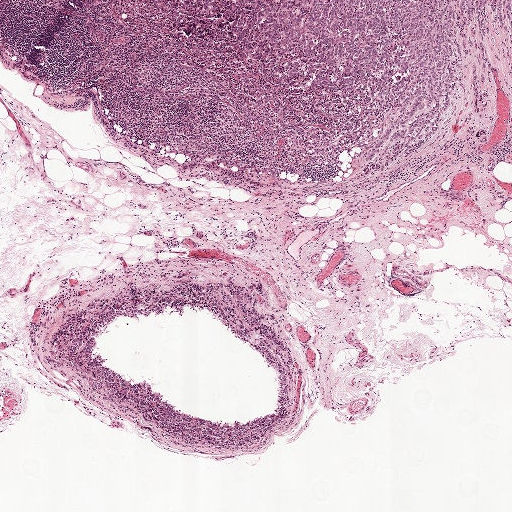
A 2.0-mm field of an H&E-stained sentinel lymph node from a breast-cancer patient (whole-slide image), shown at about 2.5×.
Outlines of two tumour regions, largest first (closed clockwise paths, crop pixels): region 1: (476, 0), (436, 121), (381, 159), (350, 158), (292, 128), (257, 123), (188, 91), (116, 36), (104, 1); region 2: (480, 0), (511, 0), (511, 49), (503, 55), (502, 67), (494, 78), (492, 91), (488, 95), (467, 85), (459, 74), (461, 45), (470, 26), (476, 3).
About 15% of the image area is annotated as tumour.